Question: 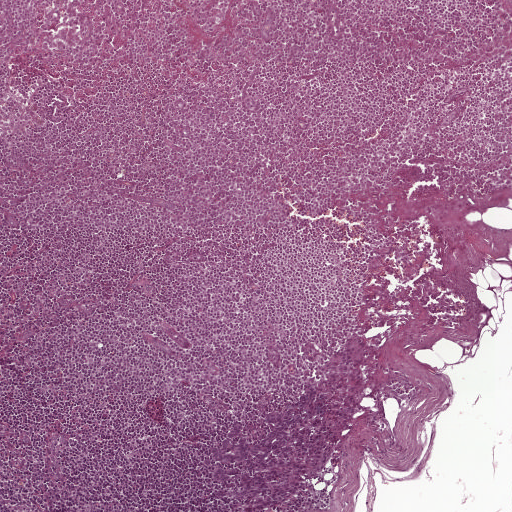
Lymph node section stained with H&E, from a whole-slide image of a breast-cancer sentinel node. Magnification about 5×, about 1 mm across the frame.
Roughly what share of this field is metastatic tumour?

Choices:
 (A) about 25% to 45%
 (B) none: no tumour is outlined
 (C) about 50% or more
 (D) about 10% to 20%
 (E) about 5% or less

Answer: (E) about 5% or less
About 5% of the field is tumour.
Tumour region outline (a closed clockwise path, crop pixels): (352, 334), (367, 337), (370, 345), (368, 386), (362, 411), (353, 418), (353, 429), (344, 432), (337, 467), (330, 462), (315, 479), (316, 491), (276, 511), (232, 511), (217, 501), (199, 464), (203, 449), (243, 419), (250, 442), (266, 433), (263, 414), (302, 393), (316, 369).